Question: 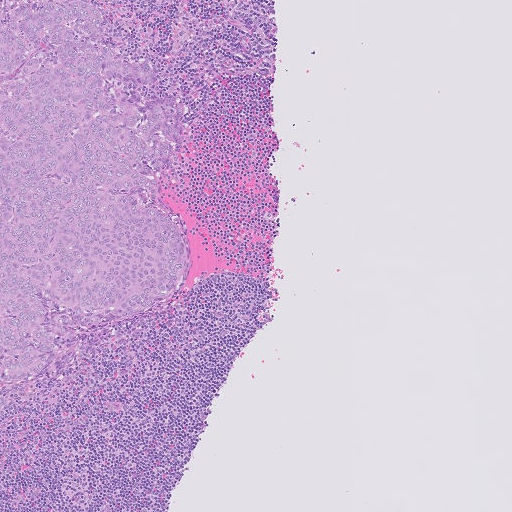
A 1.0-mm field of an H&E-stained sentinel lymph node from a breast-cancer patient (whole-slide image), shown at about 5×.
Roughly what share of this field is metastatic tumour?

Choices:
 (A) about 25% to 45%
 (B) about 50% or more
 (C) none: no tumour is outlined
 (D) about 5% or less
 (E) about 10% to 20%

Answer: (E) about 10% to 20%
About 20% of the field is tumour.
Two metastatic tumour regions, each outlined as a closed clockwise path in crop pixels (x, y), largest first: region 1: (0, 0), (94, 0), (101, 35), (149, 60), (185, 103), (184, 157), (160, 178), (158, 206), (188, 235), (190, 268), (175, 297), (60, 338), (40, 372), (0, 382); region 2: (0, 394), (7, 395), (7, 406), (0, 411).